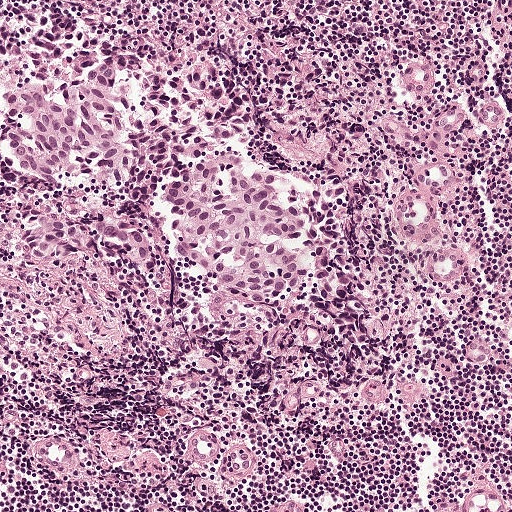
Lymph node section stained with H&E, from a whole-slide image of a breast-cancer sentinel node. Magnification about 10×, about 0.5 mm across the frame.
Question: Does this lymph node field contain metastatic tumour?
Answer: Yes.
Outlines of two tumour regions, largest first (closed clockwise paths, crop pixels): region 1: (0, 0), (32, 21), (188, 59), (242, 99), (248, 124), (239, 143), (340, 203), (352, 225), (350, 281), (326, 298), (314, 262), (281, 300), (226, 292), (183, 252), (171, 229), (171, 197), (146, 208), (91, 177), (55, 188), (14, 165), (1, 105); region 2: (45, 208), (58, 208), (80, 219), (134, 222), (152, 234), (153, 244), (149, 261), (142, 267), (136, 267), (102, 249), (67, 251), (58, 256), (31, 254), (26, 246), (24, 234), (30, 226), (40, 221).
About 20% of the image area is annotated as tumour.

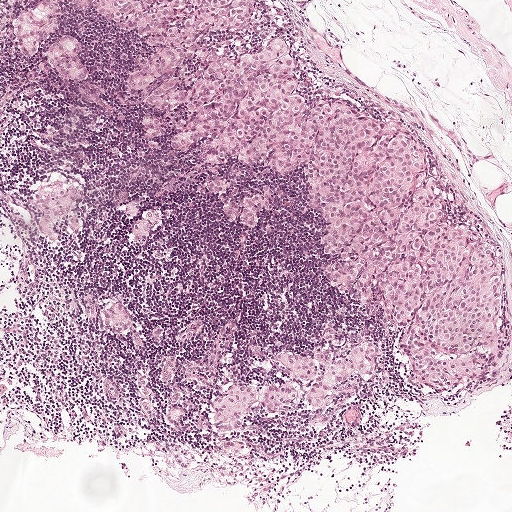
H&E-stained section of a sentinel lymph node (breast cancer), from a whole-slide image, viewed at about 5×: the field is about 1 mm across.
Question: Does this lymph node field contain metastatic tumour?
Answer: Yes.
Seven metastatic tumour regions, each outlined as a closed clockwise path in crop pixels (x, y), largest first: region 1: (35, 0), (260, 0), (301, 103), (334, 85), (398, 121), (448, 219), (495, 243), (502, 339), (477, 376), (415, 380), (316, 270), (324, 225), (282, 171), (172, 149), (176, 103), (147, 148), (140, 99), (170, 72), (130, 88), (148, 51), (107, 16), (59, 3), (26, 57), (9, 20); region 2: (366, 338), (373, 346), (370, 377), (351, 372), (340, 377), (329, 386), (318, 410), (309, 410), (298, 397), (274, 412), (250, 405), (248, 426), (240, 435), (209, 427), (213, 395), (229, 378), (252, 386), (267, 382), (296, 387), (272, 358), (275, 353), (312, 356), (319, 350), (337, 358); region 3: (52, 178), (74, 184), (83, 195), (83, 202), (74, 204), (75, 221), (79, 226), (76, 232), (70, 233), (64, 230), (62, 217), (57, 216), (55, 217), (55, 236), (50, 241), (42, 240), (34, 234), (32, 230), (33, 204), (25, 199), (25, 195), (28, 189); region 4: (209, 173), (218, 175), (226, 180), (226, 193), (240, 202), (242, 196), (263, 185), (268, 188), (270, 198), (267, 208), (257, 212), (256, 218), (252, 224), (239, 224), (234, 220), (230, 220), (218, 210), (219, 200), (198, 186), (198, 177); region 5: (66, 34), (77, 42), (78, 55), (84, 72), (82, 82), (78, 83), (67, 82), (44, 61), (42, 56), (42, 48), (52, 40); region 6: (113, 303), (124, 306), (127, 322), (126, 328), (120, 333), (107, 333), (99, 324), (97, 320), (98, 311); region 7: (146, 208), (155, 209), (157, 214), (157, 222), (142, 240), (131, 239), (128, 231), (129, 226), (134, 218).
About 30% of the image area is annotated as tumour.

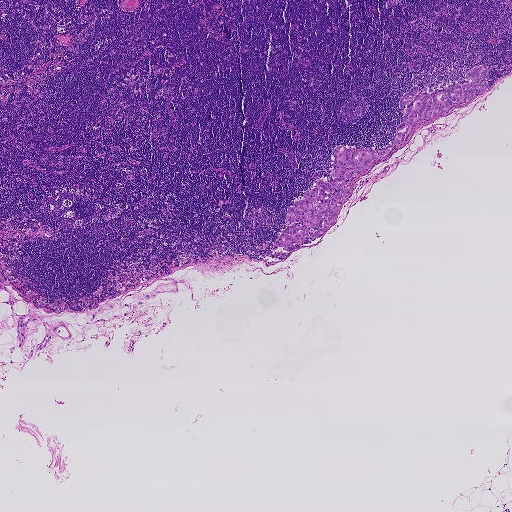
Lymph node section stained with H&E, from a whole-slide image of a breast-cancer sentinel node. Magnification about 2.5×, about 1.9 mm across the frame.
Question: Does this lymph node field contain metastatic tumour?
Answer: Yes.
One metastatic tumour region; its boundary, reduced to 35 corners and listed clockwise: (481, 65), (488, 70), (486, 91), (467, 103), (417, 123), (405, 142), (354, 171), (348, 182), (349, 195), (336, 223), (323, 235), (284, 257), (276, 256), (274, 247), (285, 228), (287, 208), (309, 190), (314, 181), (324, 175), (329, 178), (329, 169), (334, 163), (330, 156), (336, 147), (381, 149), (392, 142), (405, 113), (400, 112), (399, 101), (414, 85), (418, 85), (418, 93), (430, 94), (465, 82), (472, 67).
About 5% of this field is tumour.

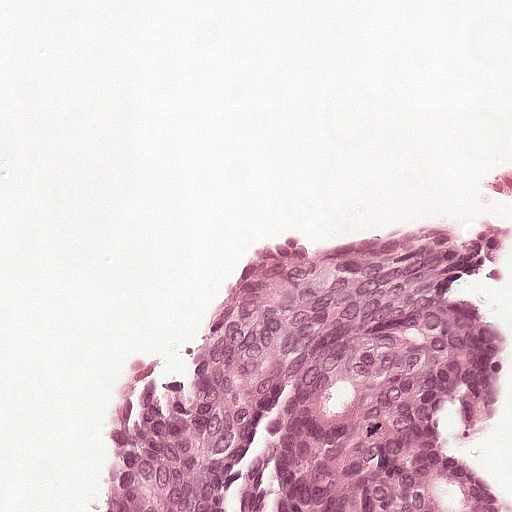
A 0.25-mm field of an H&E-stained sentinel lymph node from a breast-cancer patient (whole-slide image), shown at about 20×.
Question: Does this lymph node field contain metastatic tumour?
Answer: Yes.
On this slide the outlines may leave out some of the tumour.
Metastatic tumour outline, simplified to 9 points and listed clockwise in crop pixels (x, y): (458, 204), (511, 214), (511, 511), (74, 511), (78, 474), (148, 364), (158, 329), (214, 274), (298, 234).
About 40% of the image area is annotated as tumour.